Question: 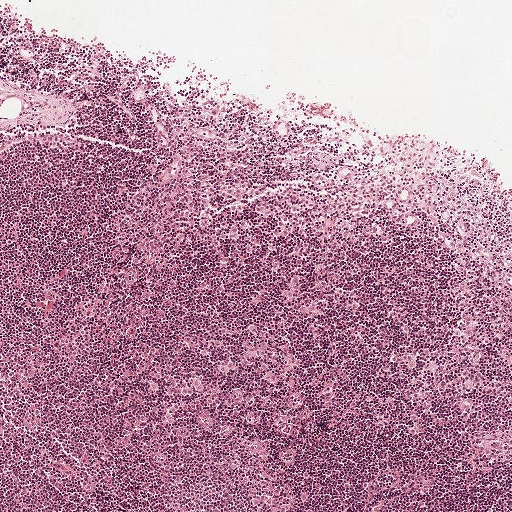
This is a crop of a whole-slide image: an H&E-stained breast-cancer sentinel lymph node section at roughly 5× magnification (the crop spans about 1 mm).
About how much of this crop is taken up by metastatic carcinoma?

Choices:
 (A) about 50% or more
 (B) about 25% to 45%
 (C) about 5% or less
 (D) none: no tumour is outlined
 (E) about 10% to 20%

Answer: (D) none: no tumour is outlined
No metastatic tumour is outlined in this field.